A 0.46-mm field of an H&E-stained sentinel lymph node from a breast-cancer patient (whole-slide image), shown at about 10×.
Image:
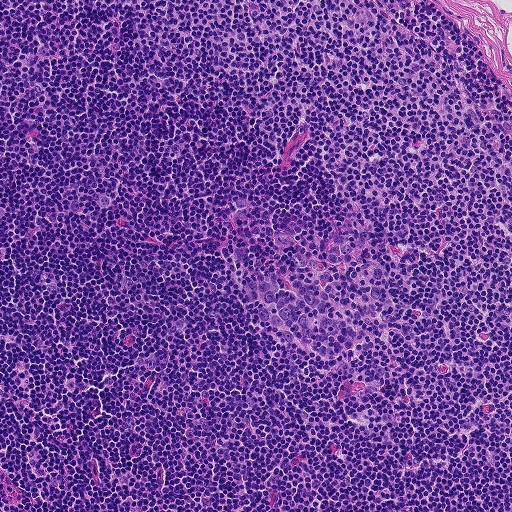
Question:
Is there metastatic carcinoma in this field?
Answer:
No, this field holds no outlined metastasis.